Lymph node section stained with H&E, from a whole-slide image of a breast-cancer sentinel node. Magnification about 2.5×, about 2.0 mm across the frame.
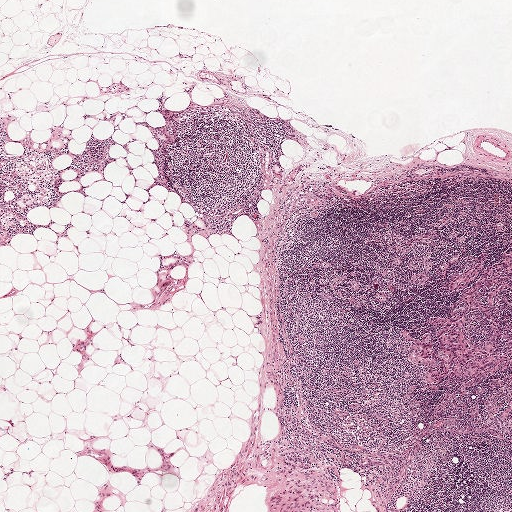
One metastatic tumour region; its boundary, reduced to 24 corners and listed clockwise: (511, 243), (511, 358), (465, 378), (446, 378), (438, 390), (431, 392), (420, 376), (424, 367), (405, 359), (406, 344), (398, 337), (398, 332), (404, 329), (417, 339), (425, 319), (447, 314), (455, 294), (446, 286), (472, 263), (474, 257), (483, 253), (484, 266), (494, 264), (502, 250).
About 5% of the image area is annotated as tumour.